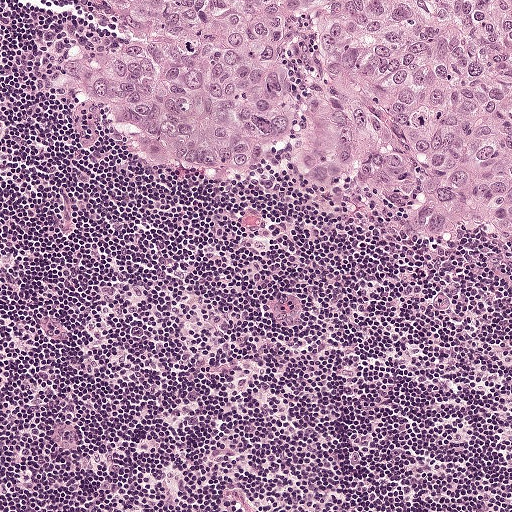
A 0.5-mm field of an H&E-stained sentinel lymph node from a breast-cancer patient (whole-slide image), shown at about 10×.
Metastatic tumour outline, simplified to 12 points and listed clockwise in crop pixels (x, y): (511, 0), (511, 267), (473, 251), (413, 260), (320, 208), (303, 176), (222, 198), (155, 173), (65, 92), (60, 54), (120, 28), (80, 1).
Tumour covers about 35% of the frame.